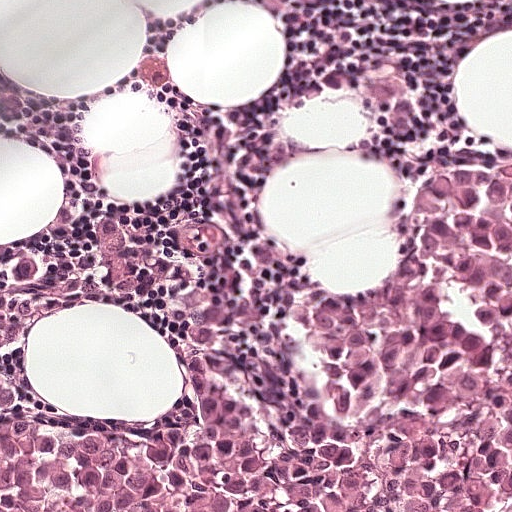
Lymph node section stained with H&E, from a whole-slide image of a breast-cancer sentinel node. Magnification about 20×, about 0.25 mm across the frame.
Metastatic tumour is annotated in this field.
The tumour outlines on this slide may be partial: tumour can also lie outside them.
Metastatic tumour outline, simplified to 15 points and listed clockwise in crop pixels (x, y): (510, 167), (511, 491), (490, 506), (0, 511), (5, 406), (86, 404), (170, 424), (210, 378), (262, 428), (301, 426), (292, 344), (301, 306), (322, 289), (407, 265), (460, 194).
About 35% of the image area is annotated as tumour.